H&E-stained section of a sentinel lymph node (breast cancer), from a whole-slide image, viewed at about 5×: the field is about 0.93 mm across.
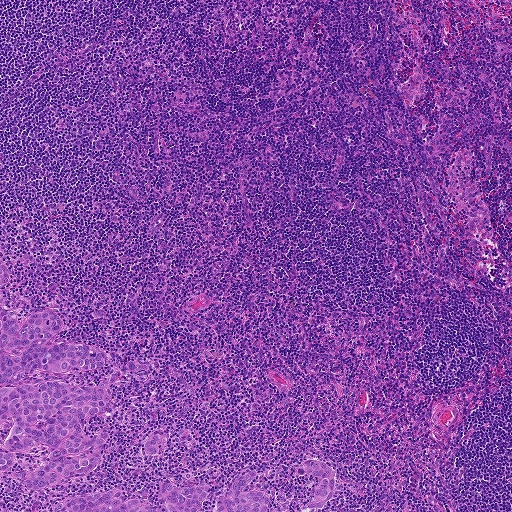
Question: Which parts of this field are metastatic tumour? Answer with the outline of each region, in pixels.
Answer: Boundaries of seven metastatic tumour regions, simplified and listed clockwise, largest first: region 1: (0, 303), (18, 314), (18, 324), (36, 310), (58, 314), (64, 324), (51, 341), (98, 346), (106, 354), (104, 365), (93, 371), (36, 371), (17, 383), (54, 379), (89, 386), (126, 364), (150, 364), (144, 372), (119, 377), (108, 390), (104, 413), (83, 421), (83, 434), (100, 436), (106, 428), (104, 448), (116, 444), (94, 473), (26, 492), (11, 476), (48, 463), (48, 446), (14, 452), (16, 466), (0, 475), (0, 443), (12, 425), (0, 421); region 2: (119, 487), (128, 498), (141, 496), (152, 500), (158, 511), (54, 511), (52, 505), (63, 499), (96, 490); region 3: (250, 468), (256, 469), (259, 478), (245, 489), (268, 490), (269, 502), (268, 511), (210, 511), (215, 498), (222, 489); region 4: (168, 478), (178, 484), (190, 484), (201, 480), (212, 484), (213, 488), (207, 498), (200, 511), (167, 511), (156, 494), (157, 482); region 5: (316, 460), (328, 462), (334, 472), (334, 484), (332, 495), (325, 505), (314, 509), (302, 508), (312, 496), (316, 485), (320, 483), (319, 478), (302, 471), (303, 463); region 6: (161, 434), (166, 436), (167, 439), (159, 455), (153, 456), (140, 449), (145, 440), (150, 435); region 7: (0, 265), (9, 273), (8, 284), (0, 287).
About 10% of this field is tumour.